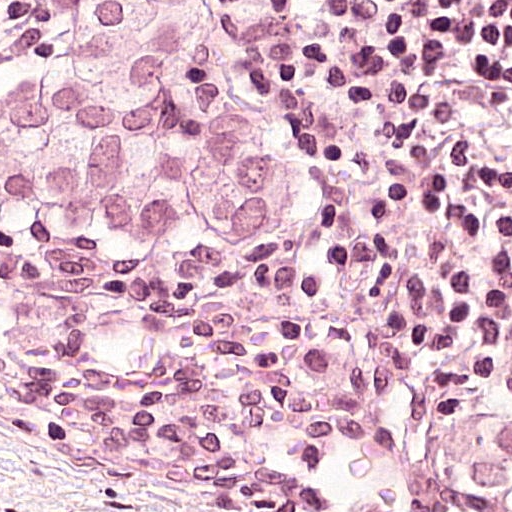
Lymph node section stained with H&E, from a whole-slide image of a breast-cancer sentinel node. Magnification about 40×, about 0.12 mm across the frame.
Boundaries of two metastatic tumour regions, simplified and listed clockwise, largest first: region 1: (217, 0), (275, 165), (275, 212), (261, 237), (214, 251), (154, 227), (76, 240), (17, 231), (0, 199), (0, 49), (39, 31), (45, 2); region 2: (511, 368), (511, 511), (461, 509), (448, 499), (407, 484), (404, 424), (414, 393), (432, 384), (473, 381), (473, 377).
About 25% of the image area is annotated as tumour.